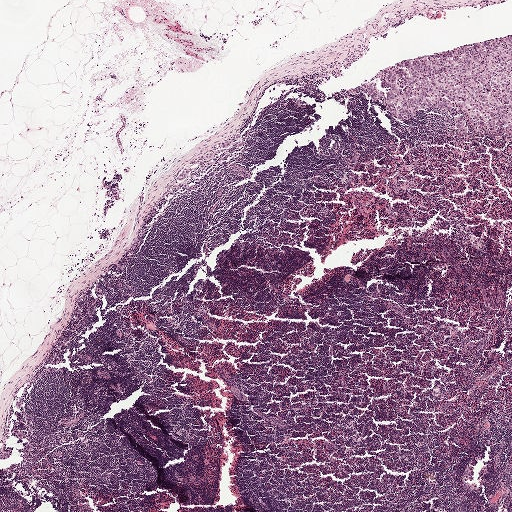
This is a crop of a whole-slide image: an H&E-stained breast-cancer sentinel lymph node section at roughly 2.5× magnification (the crop spans about 2.0 mm).
Question: Which parts of this field are metastatic tumour? Answer with the outline of each region, in pixels.
Answer: Boundaries of four metastatic tumour regions, simplified and listed clockwise, largest first: region 1: (511, 39), (511, 130), (477, 131), (466, 111), (456, 106), (452, 110), (437, 106), (417, 107), (412, 120), (401, 120), (382, 101), (372, 98), (366, 87), (370, 82), (388, 93), (388, 89), (382, 87), (383, 76), (395, 64), (443, 55), (464, 44), (482, 40); region 2: (457, 114), (464, 115), (467, 130), (466, 136), (460, 136), (455, 132), (452, 126), (454, 119); region 3: (239, 134), (242, 136), (242, 138), (239, 140), (233, 140), (232, 142), (233, 143), (235, 143), (242, 142), (243, 143), (243, 146), (241, 148), (238, 148), (231, 145), (227, 148), (224, 148), (220, 147), (220, 142); region 4: (191, 167), (192, 169), (185, 179), (179, 181), (175, 180), (175, 178), (177, 176), (184, 169).
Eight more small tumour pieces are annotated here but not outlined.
About 5% of the image area is annotated as tumour.